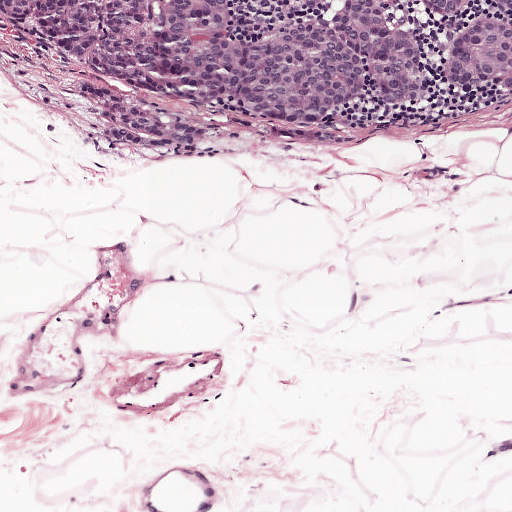
H&E-stained section of a sentinel lymph node (breast cancer), from a whole-slide image, viewed at about 10×: the field is about 0.5 mm across.
Tumour region outline (a closed clockwise path, crop pixels): (0, 0), (511, 0), (511, 97), (370, 112), (356, 144), (238, 132), (193, 152), (166, 151), (106, 132), (63, 54), (2, 27).
About 20% of this field is tumour.